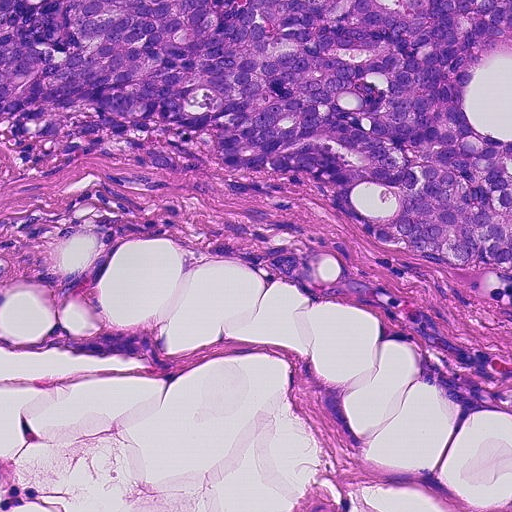
H&E-stained section of a sentinel lymph node (breast cancer), from a whole-slide image, viewed at about 20×: the field is about 0.23 mm across.
Question: Is there metastatic carcinoma in this field?
Answer: Yes.
One metastatic tumour region; its boundary, reduced to 9 corners and listed clockwise: (0, 0), (511, 0), (511, 269), (388, 259), (300, 186), (222, 176), (160, 132), (98, 112), (0, 118).
Tumour covers about 35% of the frame.

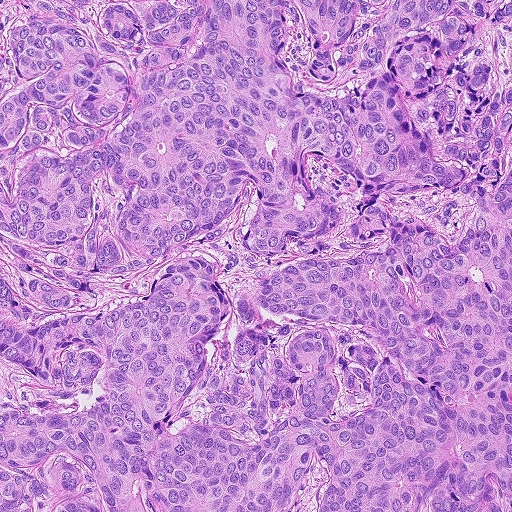
Lymph node section stained with H&E, from a whole-slide image of a breast-cancer sentinel node. Magnification about 10×, about 0.46 mm across the frame.
Question: Is there metastatic carcinoma in this field?
Answer: Yes.
Metastatic tumour covers the whole field.
The annotated tumour makes up over 95% of the crop.

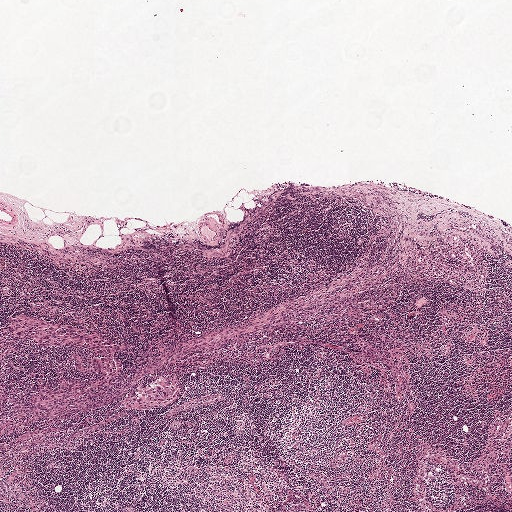
This is a crop of a whole-slide image: an H&E-stained breast-cancer sentinel lymph node section at roughly 2.5× magnification (the crop spans about 2.0 mm).
Question: Is there metastatic carcinoma in this field?
Answer: Yes.
Outlines of two tumour regions, largest first (closed clockwise paths, crop pixels): region 1: (18, 307), (126, 343), (126, 348), (118, 349), (121, 372), (116, 380), (44, 409), (1, 431), (0, 328), (12, 310); region 2: (166, 373), (173, 373), (179, 396), (167, 406), (160, 408), (126, 409), (118, 407), (117, 401), (120, 396), (136, 385), (154, 381), (156, 377).
Tumour covers about 5% of the frame.

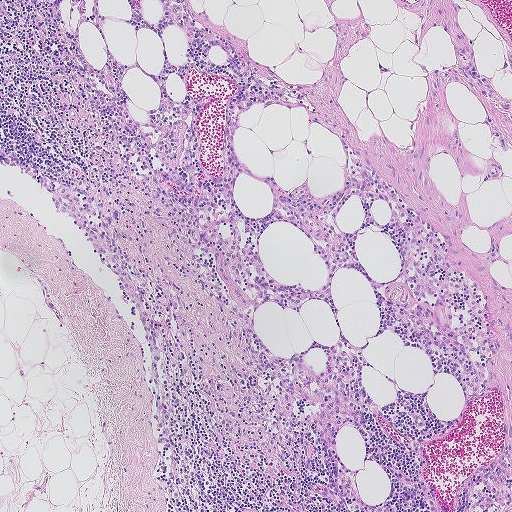
H&E-stained section of a sentinel lymph node (breast cancer), from a whole-slide image, viewed at about 5×: the field is about 0.93 mm across.
Question: Is there metastatic carcinoma in this field?
Answer: No: no metastatic tumour is outlined anywhere in this field.